A 0.12-mm field of an H&E-stained sentinel lymph node from a breast-cancer patient (whole-slide image), shown at about 40×.
Image:
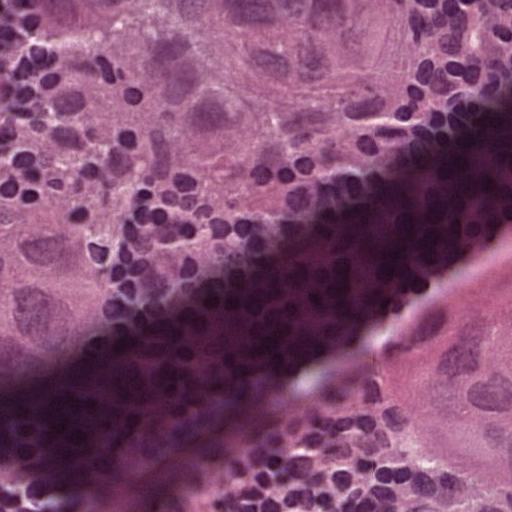
Question:
Trace the edge of each tumour region in this crop, as (x, y) pixel points.
Answer:
Outlines of two tumour regions, largest first (closed clockwise paths, crop pixels): region 1: (24, 0), (378, 0), (402, 51), (297, 177), (131, 203), (99, 375), (0, 389), (0, 153), (30, 82); region 2: (511, 250), (511, 511), (443, 511), (383, 405), (454, 286).
About 40% of the image area is annotated as tumour.